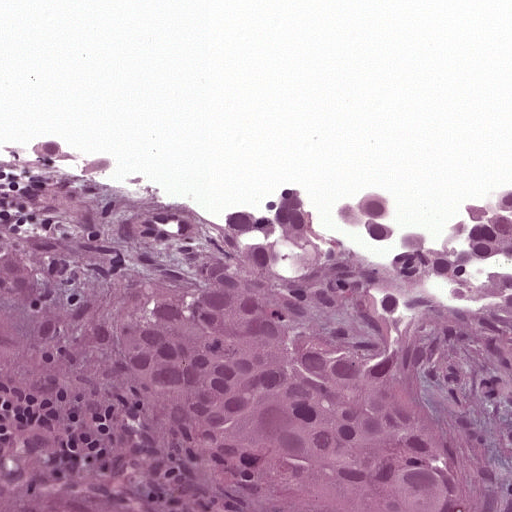
H&E-stained section of a sentinel lymph node (breast cancer), from a whole-slide image, viewed at about 20×: the field is about 0.25 mm across.
Tumour region outline (a closed clockwise path, crop pixels): (39, 135), (145, 150), (112, 184), (248, 194), (298, 164), (335, 200), (378, 179), (404, 218), (446, 211), (490, 156), (511, 154), (511, 511), (261, 511), (146, 450), (78, 436), (93, 484), (181, 511), (0, 511), (0, 231), (29, 182).
About 65% of the image area is annotated as tumour.